This is a crop of a whole-slide image: an H&E-stained breast-cancer sentinel lymph node section at roughly 40× magnification (the crop spans about 0.12 mm).
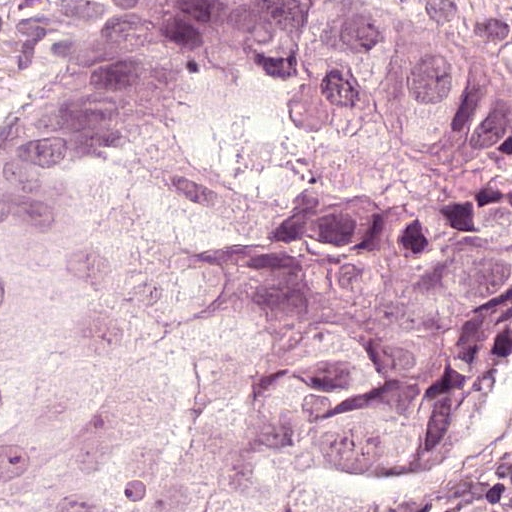
Tumour region outline (a closed clockwise path, crop pixels): (349, 0), (412, 35), (444, 85), (511, 117), (511, 426), (448, 511), (0, 511), (0, 211), (84, 40), (157, 3).
Tumour covers about 90% of the frame.